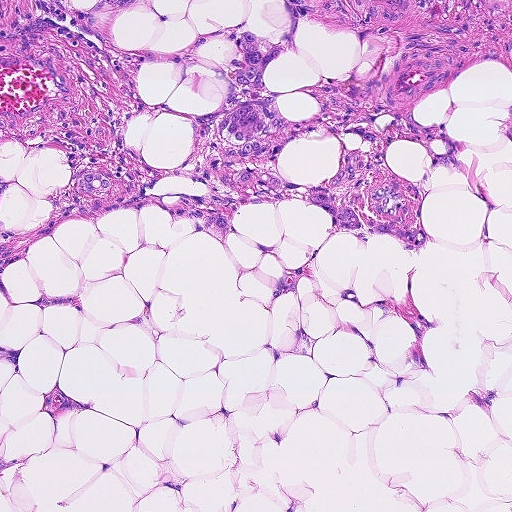
This is a crop of a whole-slide image: an H&E-stained breast-cancer sentinel lymph node section at roughly 10× magnification (the crop spans about 0.46 mm).
Boundaries of two metastatic tumour regions, simplified and listed clockwise, largest first: region 1: (0, 0), (151, 0), (169, 16), (121, 14), (119, 48), (176, 53), (248, 22), (290, 50), (262, 78), (301, 138), (278, 173), (363, 222), (421, 228), (422, 250), (347, 237), (290, 203), (236, 210), (224, 245), (154, 206), (46, 224), (69, 172), (55, 150), (126, 146), (176, 170), (195, 136), (182, 115), (218, 109), (226, 91), (194, 67), (179, 84), (180, 64), (132, 78), (47, 38), (4, 38); region 2: (0, 220), (2, 220), (11, 232), (25, 231), (38, 226), (46, 237), (34, 240), (27, 252), (7, 270), (5, 284), (0, 284).
The annotated tumour makes up about 15% of the crop.